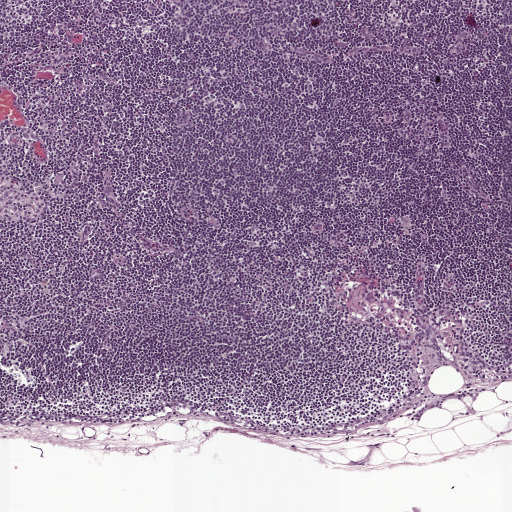
H&E-stained section of a sentinel lymph node (breast cancer), from a whole-slide image, viewed at about 5×: the field is about 1 mm across.